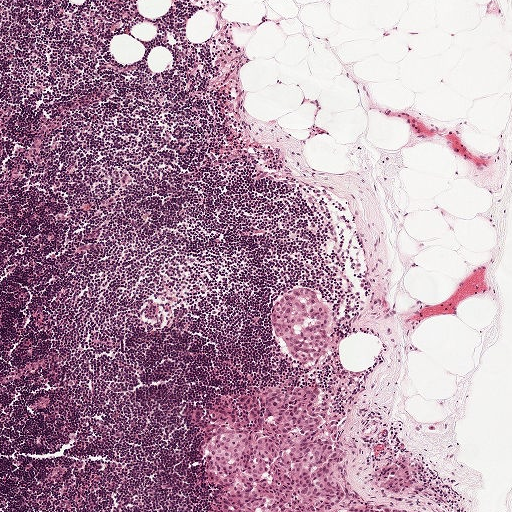
Lymph node section stained with H&E, from a whole-slide image of a breast-cancer sentinel node. Magnification about 5×, about 1 mm across the frame.
Boundaries of three metastatic tumour regions, simplified and listed clockwise, largest first: region 1: (279, 384), (308, 388), (347, 451), (339, 472), (345, 485), (360, 505), (380, 511), (208, 511), (219, 488), (204, 476), (199, 445), (211, 422), (221, 413), (240, 414), (244, 400); region 2: (297, 287), (303, 289), (320, 296), (327, 306), (333, 321), (333, 329), (325, 356), (319, 362), (310, 365), (295, 364), (277, 342), (271, 327), (270, 312), (277, 298); region 3: (398, 457), (406, 462), (417, 474), (417, 481), (413, 487), (390, 495), (380, 489), (376, 478), (381, 467).
The annotated tumour makes up about 10% of the crop.